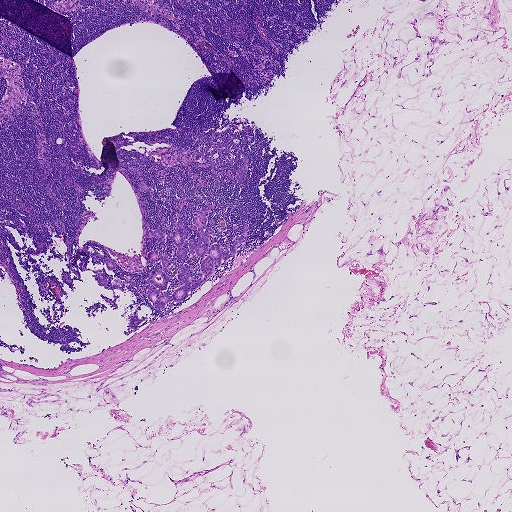
A 1.9-mm field of an H&E-stained sentinel lymph node from a breast-cancer patient (whole-slide image), shown at about 2.5×.
One metastatic tumour region; its boundary, reduced to 10 corners and listed clockwise: (244, 157), (247, 157), (248, 161), (246, 174), (242, 182), (238, 183), (236, 179), (236, 171), (243, 165), (243, 161).
One more annotated tumour region covers under 5% of the frame and lies mostly in its left half.
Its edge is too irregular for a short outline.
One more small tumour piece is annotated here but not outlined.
Tumour covers under 5% of the frame.